Question: 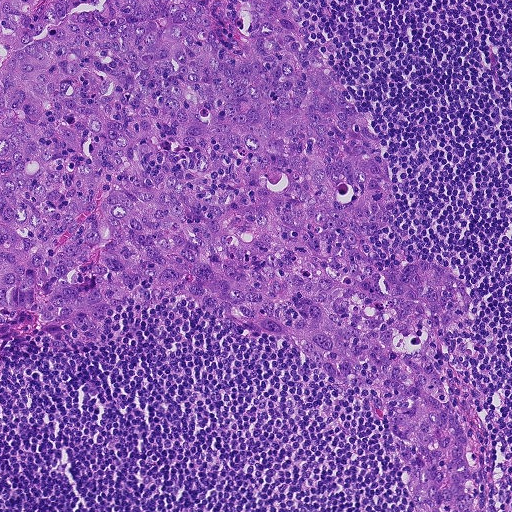
This is a crop of a whole-slide image: an H&E-stained breast-cancer sentinel lymph node section at roughly 10× magnification (the crop spans about 0.46 mm).
Estimate the proportion of this field that is metastatic tumour.

Choices:
 (A) about 5% or less
 (B) none: no tumour is outlined
 (C) about 10% to 20%
 (D) about 25% to 45%
 (E) about 50% or more

Answer: (E) about 50% or more
About 55% of the field is tumour.
One metastatic tumour region; its boundary, reduced to 23 corners and listed clockwise: (0, 0), (303, 0), (312, 32), (368, 114), (392, 184), (394, 208), (354, 232), (355, 257), (376, 269), (426, 258), (469, 284), (446, 352), (487, 442), (487, 511), (421, 511), (380, 409), (279, 338), (208, 317), (190, 301), (119, 314), (110, 344), (14, 334), (0, 379).